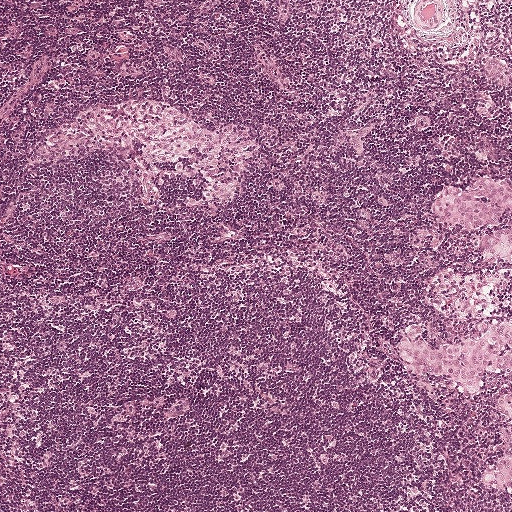
H&E-stained section of a sentinel lymph node (breast cancer), from a whole-slide image, viewed at about 5×: the field is about 1 mm across.
Question: Is any metastatic breast cancer visible in this crop?
Answer: Yes.
Five metastatic tumour regions, each outlined as a closed clockwise path in crop pixels (x, y), largest first: region 1: (414, 321), (424, 334), (443, 341), (467, 336), (489, 324), (511, 322), (511, 373), (487, 374), (474, 401), (442, 397), (405, 377), (392, 364), (391, 342), (394, 327), (404, 322); region 2: (511, 172), (511, 267), (485, 265), (472, 240), (447, 231), (428, 216), (428, 196), (437, 188), (494, 176), (500, 180); region 3: (511, 447), (511, 506), (486, 488), (480, 474), (480, 467), (485, 461); region 4: (485, 57), (511, 63), (511, 85), (510, 87), (496, 86), (488, 81), (480, 63); region 5: (511, 392), (511, 417), (500, 417), (493, 408), (494, 400), (500, 396).
About 5% of this field is tumour.